Image:
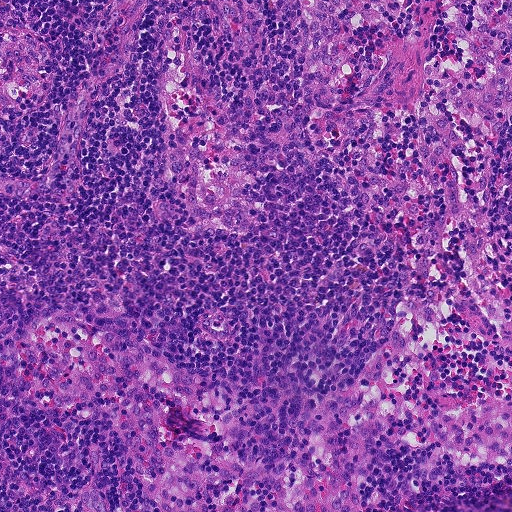
Lymph node section stained with H&E, from a whole-slide image of a breast-cancer sentinel node. Magnification about 10×, about 0.46 mm across the frame.
Question:
Is there metastatic carcinoma in this field?
Answer:
No. No metastatic tumour is outlined in this field.